H&E-stained section of a sentinel lymph node (breast cancer), from a whole-slide image, viewed at about 40×: the field is about 0.12 mm across.
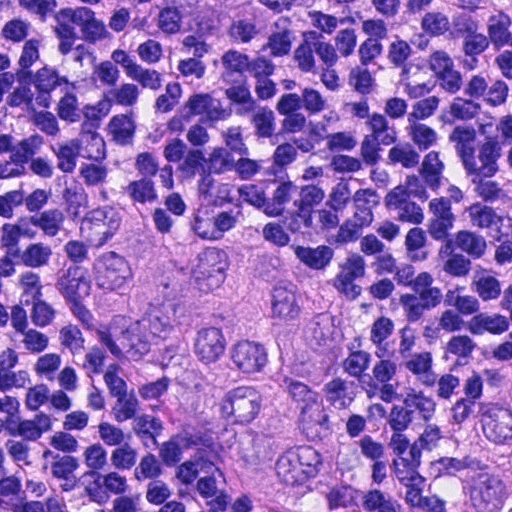
This field holds annotated metastatic tumour.
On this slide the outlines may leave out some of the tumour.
Outlines of two tumour regions, largest first (closed clockwise paths, crop pixels): region 1: (73, 175), (119, 190), (179, 239), (270, 235), (311, 255), (341, 291), (321, 388), (337, 436), (331, 481), (303, 511), (255, 500), (219, 467), (73, 292), (40, 206); region 2: (511, 352), (511, 511), (434, 511), (457, 471), (473, 399).
About 25% of the image area is annotated as tumour.